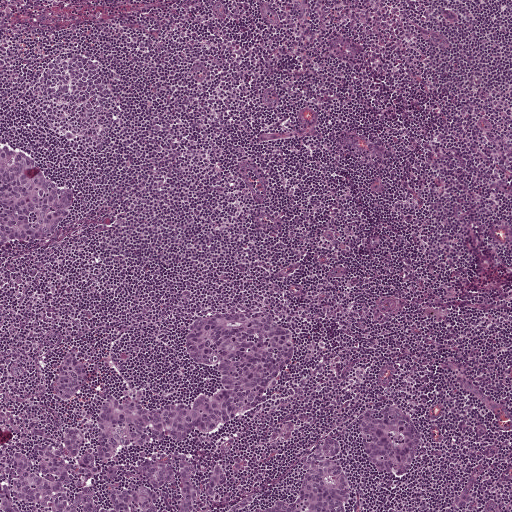
H&E-stained section of a sentinel lymph node (breast cancer), from a whole-slide image, viewed at about 5×: the field is about 1 mm across.
Question: Where is the metastatic tumour in this field?
Answer: Four metastatic tumour regions, each outlined as a closed clockwise path in crop pixels (x, y), largest first: region 1: (210, 312), (260, 312), (292, 329), (296, 354), (286, 375), (265, 402), (214, 432), (145, 443), (149, 454), (196, 454), (234, 472), (245, 456), (254, 477), (293, 497), (314, 442), (337, 438), (363, 510), (0, 511), (0, 473), (11, 456), (37, 453), (34, 447), (62, 440), (83, 420), (85, 408), (51, 397), (49, 373), (66, 355), (76, 349), (84, 358), (94, 403), (117, 395), (187, 403), (218, 385), (221, 374), (191, 359), (188, 324); region 2: (12, 143), (24, 147), (34, 156), (48, 176), (72, 188), (76, 199), (74, 212), (59, 232), (36, 245), (0, 251), (0, 146); region 3: (392, 402), (413, 418), (421, 430), (423, 442), (421, 455), (411, 473), (405, 475), (385, 474), (379, 472), (370, 462), (363, 451), (353, 421), (363, 413), (376, 412), (380, 407); region 4: (487, 494), (498, 498), (507, 505), (508, 511), (457, 511), (468, 507), (476, 498).
About 15% of this field is tumour.